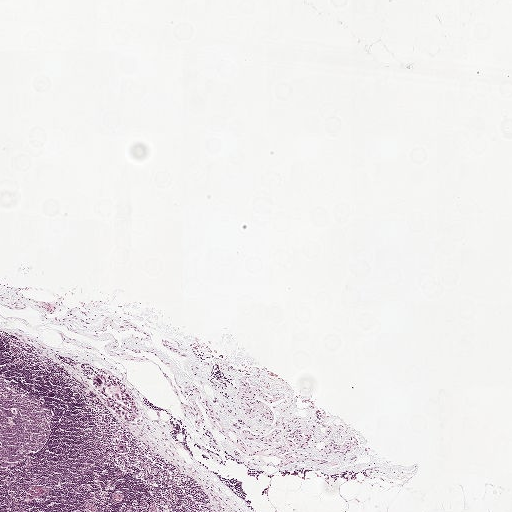
A 2.0-mm field of an H&E-stained sentinel lymph node from a breast-cancer patient (whole-slide image), shown at about 2.5×.
The outlined metastatic tumour's edge, as a closed clockwise path of 12 points: (96, 373), (116, 379), (134, 398), (139, 413), (138, 421), (134, 423), (123, 421), (116, 415), (109, 408), (104, 397), (99, 393), (92, 380).
Under 5% of the image area is annotated as tumour.